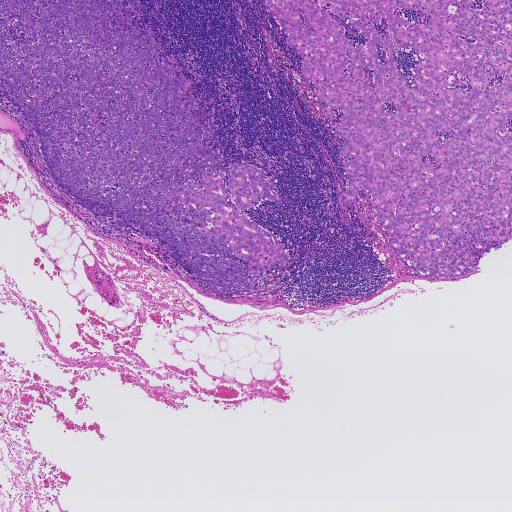
Lymph node section stained with H&E, from a whole-slide image of a breast-cancer sentinel node. Magnification about 2.5×, about 1.9 mm across the frame.
Outlines of two tumour regions, largest first (closed clockwise paths, crop pixels): region 1: (0, 0), (123, 0), (160, 42), (161, 55), (175, 55), (191, 80), (200, 121), (224, 147), (224, 165), (267, 172), (280, 197), (240, 210), (281, 240), (288, 262), (233, 298), (206, 291), (159, 251), (95, 231), (46, 181), (29, 138), (0, 101); region 2: (511, 0), (511, 240), (461, 277), (423, 278), (401, 262), (370, 198), (345, 205), (337, 156), (343, 138), (332, 134), (316, 90), (300, 76), (302, 57), (264, 4).
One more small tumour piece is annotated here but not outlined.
About 35% of the image area is annotated as tumour.